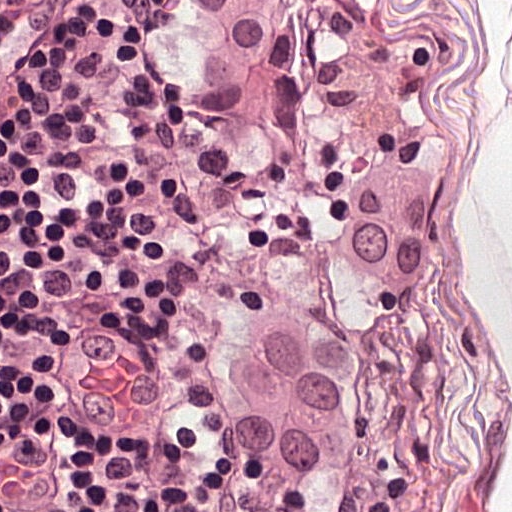
Lymph node section stained with H&E, from a whole-slide image of a breast-cancer sentinel node. Magnification about 40×, about 0.12 mm across the frame.
Outlines of two tumour regions, largest first (closed clockwise paths, crop pixels): region 1: (317, 274), (372, 335), (378, 426), (372, 456), (361, 490), (327, 511), (206, 511), (183, 492), (167, 440), (167, 390), (199, 310), (240, 278); region 2: (308, 0), (305, 60), (326, 106), (355, 126), (449, 160), (454, 224), (433, 283), (399, 300), (374, 300), (349, 287), (330, 249), (321, 194), (296, 153), (267, 137), (192, 135), (167, 121), (139, 85), (139, 69), (169, 1).
The annotated tumour makes up about 30% of the crop.